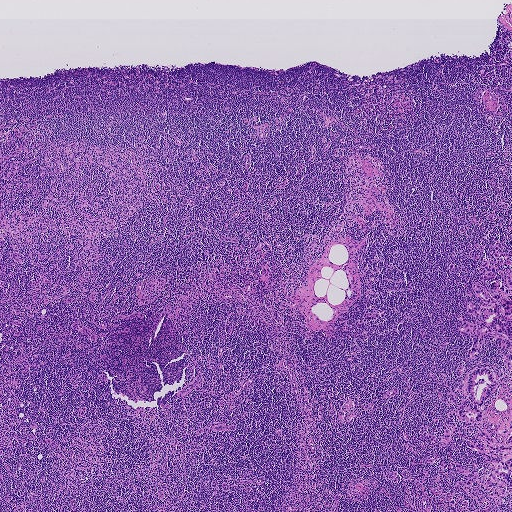
H&E-stained section of a sentinel lymph node (breast cancer), from a whole-slide image, viewed at about 2.5×: the field is about 1.9 mm across.
Boundaries of three metastatic tumour regions, simplified and listed clockwise, largest first: region 1: (486, 364), (504, 371), (479, 408), (482, 423), (496, 439), (504, 442), (511, 431), (511, 488), (499, 496), (486, 495), (498, 483), (487, 489), (480, 480), (468, 487), (454, 484), (466, 479), (453, 461), (478, 470), (479, 477), (489, 471), (482, 466), (484, 457), (464, 441), (454, 435), (446, 445), (429, 445), (421, 431), (438, 437), (442, 424), (459, 422), (456, 415), (446, 416), (455, 404), (447, 402), (444, 394), (459, 387), (464, 374), (454, 372), (459, 366), (469, 372); region 2: (501, 240), (507, 244), (503, 251), (511, 256), (511, 369), (503, 361), (507, 351), (498, 351), (491, 336), (488, 334), (474, 360), (467, 357), (470, 340), (456, 331), (455, 326), (463, 325), (455, 313), (474, 323), (476, 319), (469, 313), (466, 305), (470, 302), (481, 304), (473, 289), (473, 280), (494, 288), (493, 280), (479, 279), (477, 275), (483, 258), (494, 264), (496, 276), (505, 284), (508, 268), (493, 254), (495, 246); region 3: (366, 310), (368, 310), (370, 312), (373, 312), (376, 310), (382, 313), (384, 315), (382, 317), (366, 320), (363, 319), (363, 315).
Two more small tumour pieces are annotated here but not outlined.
About 5% of the image area is annotated as tumour.